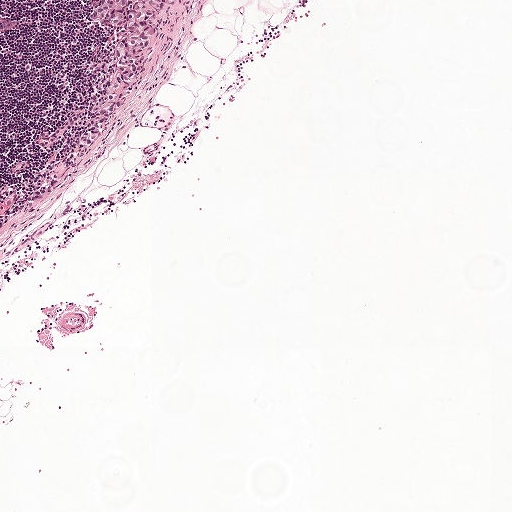
H&E-stained section of a sentinel lymph node (breast cancer), from a whole-slide image, viewed at about 5×: the field is about 1 mm across.
Metastatic tumour outline, simplified to 16 points and listed clockwise in crop pixels (x, y): (97, 0), (168, 0), (154, 23), (145, 66), (123, 111), (107, 127), (92, 151), (86, 156), (78, 156), (73, 153), (112, 74), (121, 41), (117, 32), (105, 27), (98, 18), (95, 10).
Under 5% of this field is tumour.